Question: 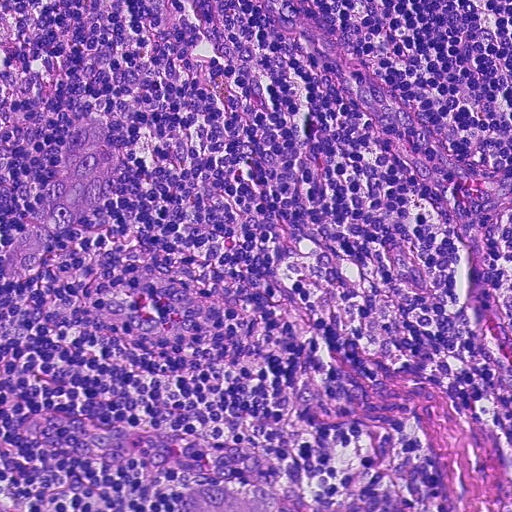
This is a crop of a whole-slide image: an H&E-stained breast-cancer sentinel lymph node section at roughly 20× magnification (the crop spans about 0.23 mm).
Roughly what share of this field is metastatic tumour?

Choices:
 (A) about 10% to 20%
 (B) about 5% or less
 (C) about 25% to 45%
 (D) none: no tumour is outlined
 (E) about 50% or more

Answer: (B) about 5% or less
About 5% of the field is tumour.
Two metastatic tumour regions, each outlined as a closed clockwise path in crop pixels (x, y), largest first: region 1: (74, 114), (95, 118), (117, 156), (117, 178), (106, 196), (50, 232), (33, 272), (15, 286), (0, 276), (2, 254), (14, 234), (34, 218), (61, 177); region 2: (202, 484), (223, 484), (242, 493), (267, 511), (175, 511), (184, 496).